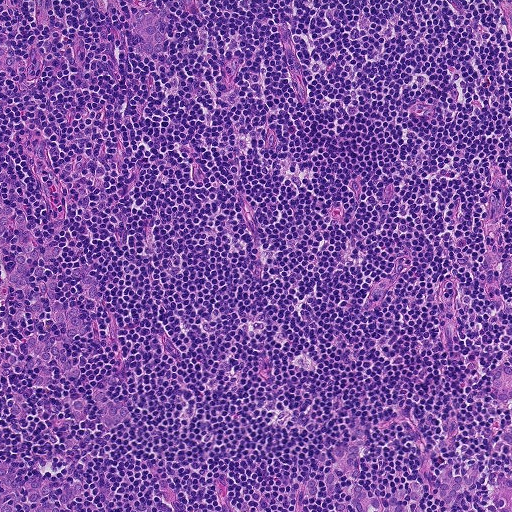
This is a crop of a whole-slide image: an H&E-stained breast-cancer sentinel lymph node section at roughly 10× magnification (the crop spans about 0.46 mm).
Outlines of the eight largest metastatic tumour regions, each a closed clockwise path in crop pixels (x, y), largest first: region 1: (0, 171), (35, 244), (60, 242), (50, 272), (81, 263), (104, 292), (96, 305), (75, 276), (60, 286), (64, 303), (81, 305), (97, 336), (63, 351), (82, 375), (83, 396), (106, 374), (120, 380), (105, 394), (130, 400), (118, 429), (108, 432), (93, 404), (81, 428), (70, 425), (44, 387), (26, 400), (23, 422), (13, 427), (7, 418), (10, 398), (42, 371), (8, 384), (5, 354), (52, 331), (44, 310), (23, 311), (26, 301), (10, 286), (20, 248), (0, 227); region 2: (358, 425), (365, 432), (359, 453), (359, 484), (386, 499), (396, 495), (401, 486), (410, 481), (420, 486), (422, 511), (336, 511), (339, 500), (348, 494), (349, 474), (340, 478), (334, 486), (324, 485), (310, 500), (306, 490), (308, 480), (327, 474), (336, 446), (346, 442); region 3: (0, 458), (12, 458), (26, 465), (22, 480), (35, 473), (48, 480), (55, 491), (50, 500), (73, 481), (87, 488), (69, 507), (81, 511), (0, 511), (0, 489), (5, 485), (0, 479); region 4: (448, 460), (457, 464), (458, 475), (475, 461), (481, 468), (480, 478), (464, 492), (465, 502), (477, 511), (451, 511), (445, 503), (436, 497), (430, 489), (423, 469), (444, 470); region 5: (158, 9), (168, 12), (160, 20), (159, 30), (165, 39), (164, 50), (155, 56), (144, 56), (138, 48), (143, 38), (134, 30), (130, 18), (137, 10), (148, 12); region 6: (508, 365), (511, 367), (511, 400), (498, 402), (491, 396), (490, 385), (492, 375), (502, 367); region 7: (511, 473), (511, 511), (499, 511), (497, 508), (496, 498), (499, 488); region 8: (511, 255), (511, 287), (507, 287), (498, 281), (499, 271), (505, 262).
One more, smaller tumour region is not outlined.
About 10% of the image area is annotated as tumour.